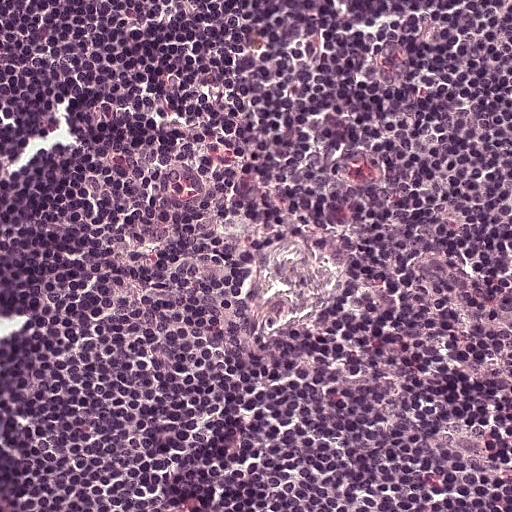
A 0.25-mm field of an H&E-stained sentinel lymph node from a breast-cancer patient (whole-slide image), shown at about 20×.
Question: Does this lymph node field contain metastatic tumour?
Answer: No, this field holds no outlined metastasis.